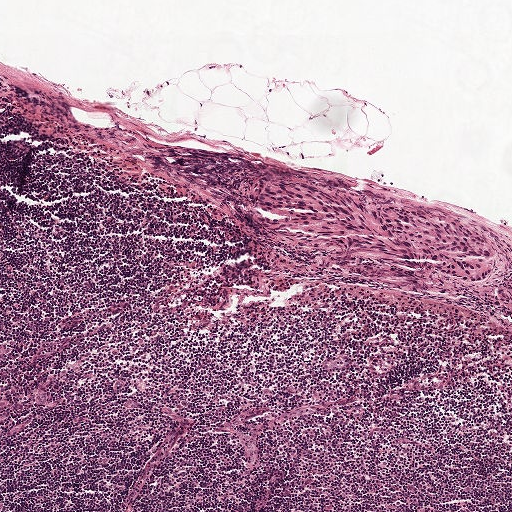
This is a crop of a whole-slide image: an H&E-stained breast-cancer sentinel lymph node section at roughly 5× magnification (the crop spans about 1 mm).
Question: Is any metastatic breast cancer visible in this crop?
Answer: Yes.
Tumour region outline (a closed clockwise path, crop pixels): (246, 165), (324, 166), (400, 199), (418, 199), (460, 218), (489, 246), (484, 280), (457, 290), (435, 290), (386, 286), (334, 271), (292, 247), (254, 212), (235, 171).
The annotated tumour makes up about 5% of the crop.